Question: 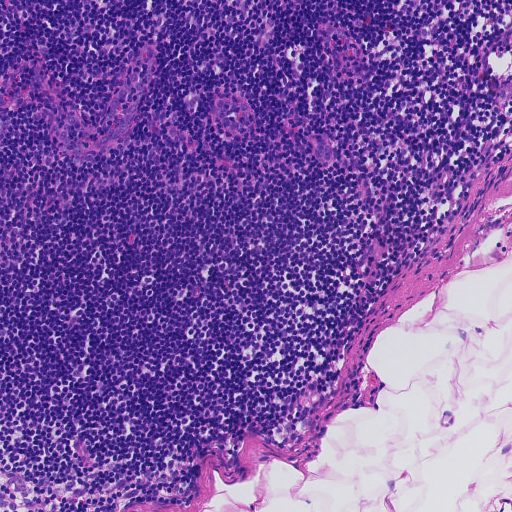
About what magnification does this crop show?

Choices:
 (A) about 20×
 (B) about 5×
 (C) about 2.5×
 (D) about 40×
 (E) about 10×

Answer: (E) about 10×
This is a crop of a whole-slide image: an H&E-stained breast-cancer sentinel lymph node section at roughly 10× magnification (the crop spans about 0.46 mm).